Question: 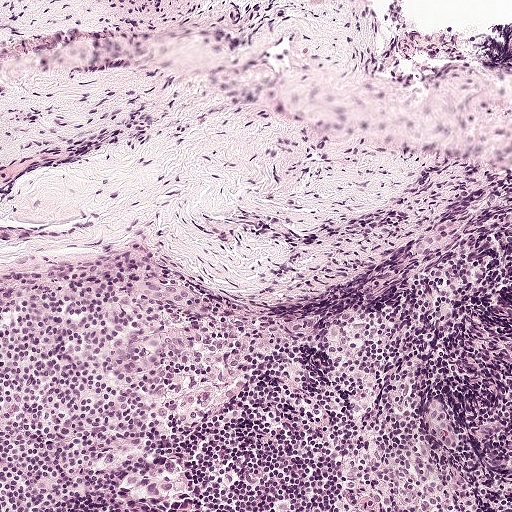
A 0.5-mm field of an H&E-stained sentinel lymph node from a breast-cancer patient (whole-slide image), shown at about 10×.
About how much of this crop is taken up by metastatic carcinoma?

Choices:
 (A) about 10% to 20%
 (B) about 5% or less
 (C) about 50% or more
 (D) about 25% to 45%
 (E) none: no tumour is outlined

Answer: (B) about 5% or less
Under 5% of the field is tumour.
Three metastatic tumour regions, each outlined as a closed clockwise path in crop pixels (x, y), largest first: region 1: (152, 330), (177, 332), (182, 336), (183, 347), (170, 359), (148, 373), (130, 374), (111, 371), (106, 361), (111, 350); region 2: (173, 456), (177, 466), (180, 466), (182, 486), (180, 491), (163, 497), (142, 497), (131, 494), (126, 490), (122, 480), (129, 472), (152, 470), (160, 467), (165, 457); region 3: (135, 278), (161, 280), (192, 290), (202, 304), (202, 310), (198, 313), (194, 313), (179, 310), (166, 302), (153, 298), (134, 284).